A 1-mm field of an H&E-stained sentinel lymph node from a breast-cancer patient (whole-slide image), shown at about 5×.
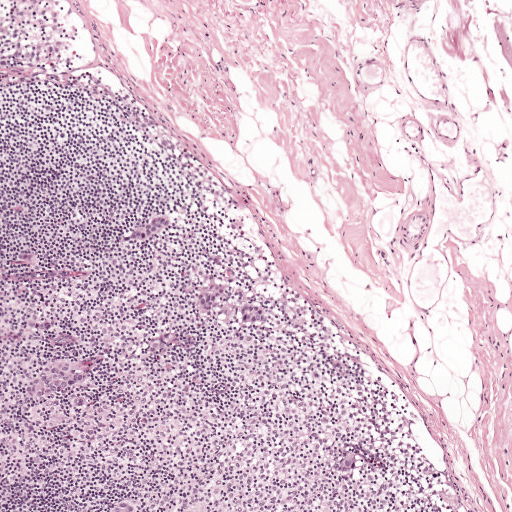
Outlines of the eight largest metastatic tumour regions, each a closed clockwise path in crop pixels (x, y), largest first: region 1: (56, 357), (69, 357), (83, 361), (86, 360), (95, 365), (95, 376), (84, 384), (40, 401), (26, 401), (13, 397), (10, 386), (41, 360); region 2: (251, 301), (264, 304), (270, 308), (270, 319), (266, 330), (252, 333), (239, 331), (230, 324), (230, 310), (239, 302); region 3: (215, 284), (227, 285), (232, 290), (227, 302), (204, 315), (192, 314), (186, 302), (190, 290), (201, 285); region 4: (166, 213), (170, 226), (152, 243), (140, 248), (131, 241), (136, 230), (153, 216); region 5: (356, 451), (363, 464), (357, 474), (344, 476), (331, 473), (330, 460), (340, 452); region 6: (129, 493), (140, 497), (143, 511), (103, 511), (112, 500); region 7: (30, 249), (44, 252), (48, 264), (38, 267), (26, 267), (14, 262), (18, 250); region 8: (173, 329), (175, 340), (164, 352), (156, 354), (146, 351), (151, 340).
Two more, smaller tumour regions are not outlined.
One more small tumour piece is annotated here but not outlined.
About 5% of the image area is annotated as tumour.